Image:
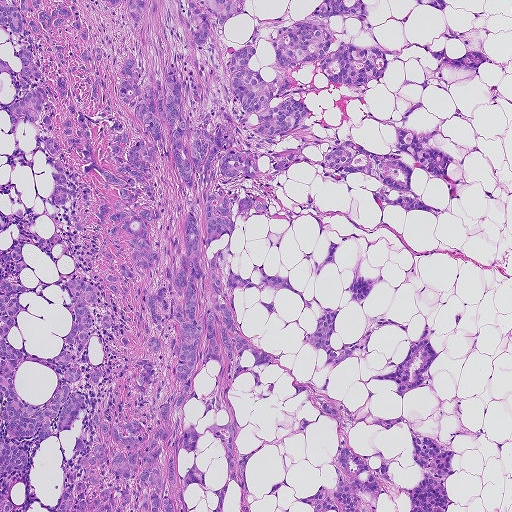
A 0.93-mm field of an H&E-stained sentinel lymph node from a breast-cancer patient (whole-slide image), shown at about 5×.
Question:
Does this lymph node field contain metastatic tumour?
Answer:
Yes.
Metastatic tumour outline, simplified to 7 points and listed clockwise in crop pixels (x, y): (414, 0), (446, 0), (446, 2), (450, 6), (443, 11), (432, 5), (417, 6).
One more annotated tumour region covers about 65% of the frame and lies across most of its width and height.
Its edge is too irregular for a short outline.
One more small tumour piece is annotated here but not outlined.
Tumour covers about 65% of the frame.